Question: 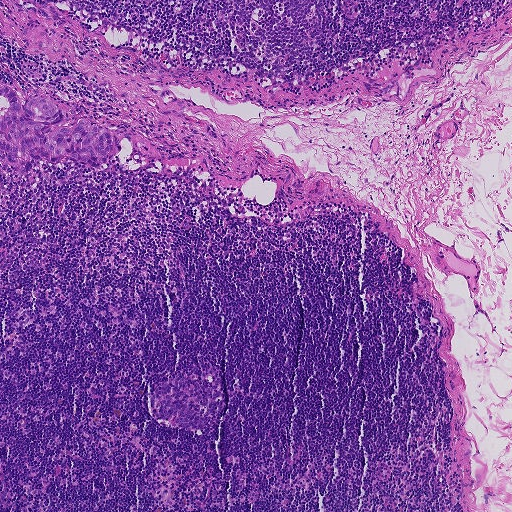
H&E-stained section of a sentinel lymph node (breast cancer), from a whole-slide image, viewed at about 5×: the field is about 0.93 mm across.
Roughly what share of this field is metastatic tumour?

Choices:
 (A) about 25% to 45%
 (B) about 5% or less
 (C) none: no tumour is outlined
 (D) about 50% or more
 (E) about 10% to 20%

Answer: (B) about 5% or less
About 5% of the field is tumour.
The outlined metastatic tumour's edge, as a closed clockwise path of 22 points: (0, 82), (15, 91), (22, 108), (32, 97), (50, 97), (64, 108), (69, 125), (87, 119), (112, 134), (117, 160), (103, 169), (67, 158), (53, 164), (44, 161), (34, 163), (29, 174), (24, 174), (17, 173), (13, 164), (0, 166), (6, 153), (0, 151).